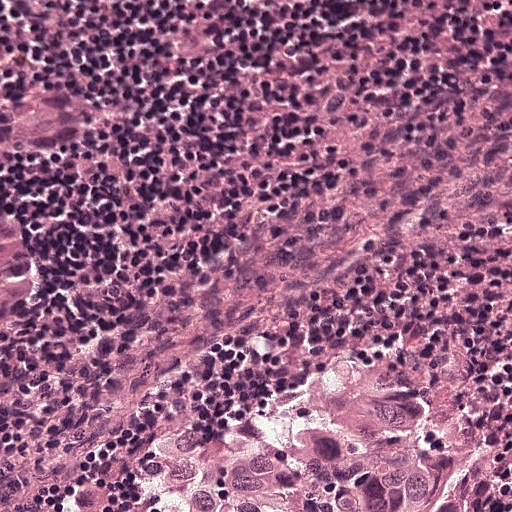
A 0.25-mm field of an H&E-stained sentinel lymph node from a breast-cancer patient (whole-slide image), shown at about 20×.
Three metastatic tumour regions, each outlined as a closed clockwise path in crop pixels (x, y), largest first: region 1: (386, 326), (444, 330), (484, 454), (492, 511), (18, 511), (142, 421), (242, 393), (294, 391), (305, 362); region 2: (0, 136), (6, 192), (29, 268), (29, 321), (25, 334), (0, 373); region 3: (0, 71), (42, 80), (62, 91), (66, 132), (48, 136), (31, 136), (8, 130), (0, 134).
About 25% of this field is tumour.